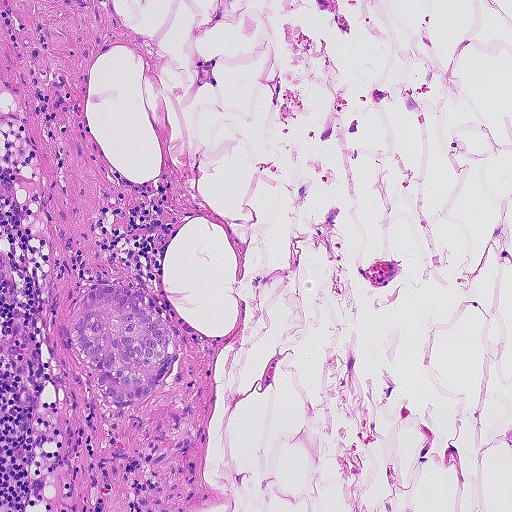
This is a crop of a whole-slide image: an H&E-stained breast-cancer sentinel lymph node section at roughly 10× magnification (the crop spans about 0.46 mm).
Tumour region outline (a closed clockwise path, crop pixels): (97, 286), (123, 287), (146, 296), (174, 342), (174, 368), (161, 390), (139, 405), (114, 404), (75, 351), (70, 336), (85, 294).
The annotated tumour makes up about 5% of the crop.